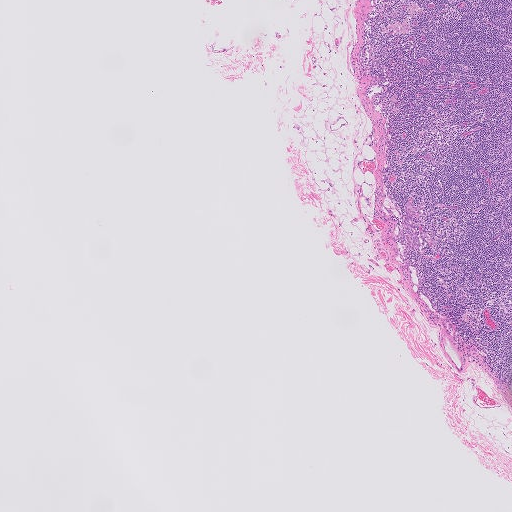
A 2.0-mm field of an H&E-stained sentinel lymph node from a breast-cancer patient (whole-slide image), shown at about 2.5×.
Metastatic tumour outline, simplified to 12 points and listed clockwise in crop pixels (x, y): (406, 201), (410, 201), (416, 205), (418, 209), (418, 213), (415, 220), (420, 243), (418, 250), (414, 251), (406, 249), (402, 238), (402, 226).
Tumour covers under 5% of the frame.